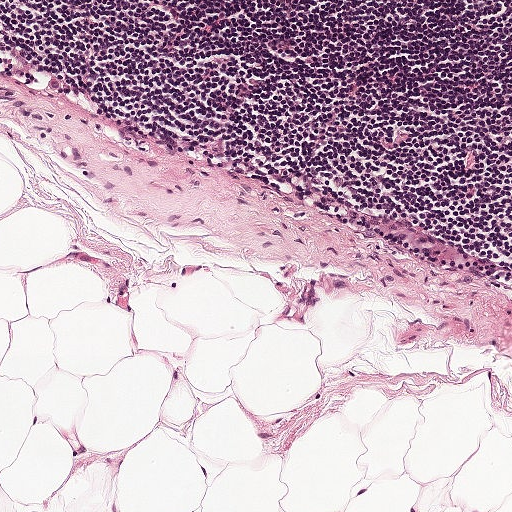
H&E-stained section of a sentinel lymph node (breast cancer), from a whole-slide image, viewed at about 10×: the field is about 0.5 mm across.